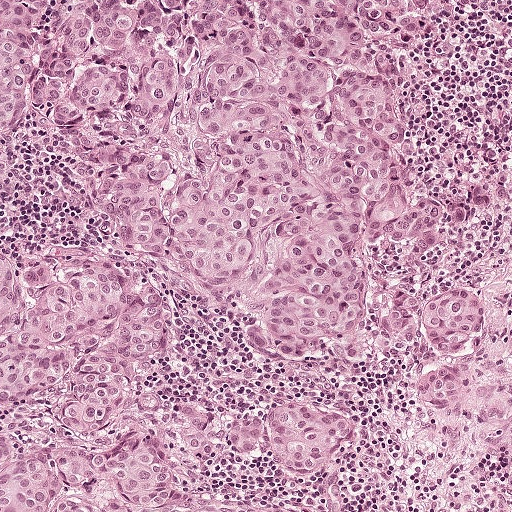
Lymph node section stained with H&E, from a whole-slide image of a breast-cancer sentinel node. Magnification about 10×, about 0.5 mm across the frame.
This field holds annotated metastatic tumour.
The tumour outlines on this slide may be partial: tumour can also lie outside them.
Outlines of two tumour regions, largest first (closed clockwise paths, crop pixels): region 1: (511, 0), (419, 30), (409, 106), (441, 220), (416, 249), (378, 235), (378, 304), (343, 356), (240, 344), (94, 206), (36, 100), (52, 33), (86, 6); region 2: (126, 432), (139, 433), (154, 447), (170, 482), (289, 488), (325, 511), (0, 511), (0, 465), (18, 451), (63, 440), (98, 445).
About 45% of the image area is annotated as tumour.